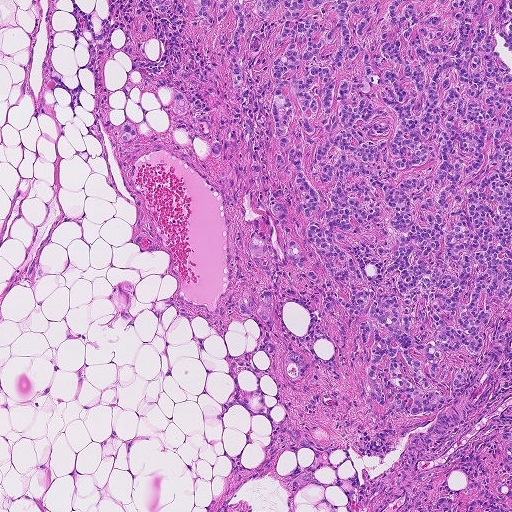
This is a crop of a whole-slide image: an H&E-stained breast-cancer sentinel lymph node section at roughly 5× magnification (the crop spans about 0.93 mm).
Metastatic tumour is annotated in this field.
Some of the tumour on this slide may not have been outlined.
Outlines of eight tumour regions, largest first (closed clockwise paths, crop pixels): region 1: (191, 0), (511, 0), (511, 503), (433, 506), (496, 485), (493, 430), (411, 474), (437, 413), (367, 398), (370, 347), (333, 300), (342, 288), (291, 263), (287, 236), (319, 273), (267, 129), (284, 4), (266, 21), (248, 11), (240, 93), (221, 51), (234, 14), (214, 27); region 2: (264, 287), (271, 293), (275, 326), (272, 331), (254, 314), (246, 315), (238, 311), (236, 303), (239, 295), (245, 290), (254, 293), (258, 303), (259, 294); region 3: (290, 352), (299, 352), (311, 364), (318, 378), (311, 382), (305, 378), (291, 381), (283, 378), (284, 358); region 4: (254, 234), (261, 238), (266, 245), (272, 261), (270, 275), (256, 266), (249, 251), (249, 242); region 5: (150, 0), (174, 0), (175, 10), (172, 17), (158, 13), (151, 8); region 6: (176, 90), (186, 95), (189, 103), (188, 112), (181, 116), (173, 113), (171, 105); region 7: (308, 471), (312, 478), (301, 490), (293, 490), (286, 484), (300, 474); region 8: (123, 120), (131, 122), (135, 129), (135, 137), (129, 141), (121, 139), (118, 131).
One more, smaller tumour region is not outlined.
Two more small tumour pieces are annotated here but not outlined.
The annotated tumour makes up about 35% of the crop.